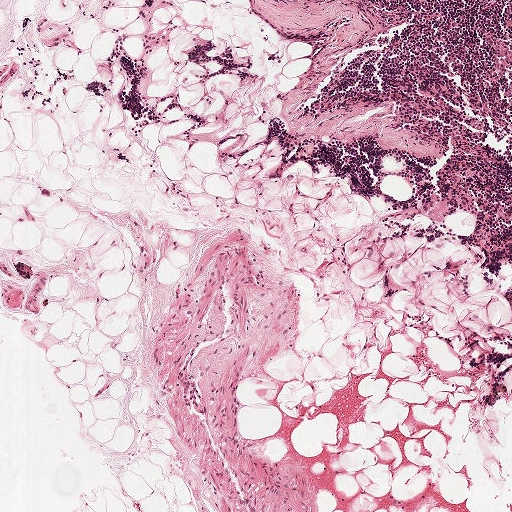
A 1-mm field of an H&E-stained sentinel lymph node from a breast-cancer patient (whole-slide image), shown at about 5×.
Question: Does this lymph node field contain metastatic tumour?
Answer: No: no metastatic tumour is outlined anywhere in this field.